Image:
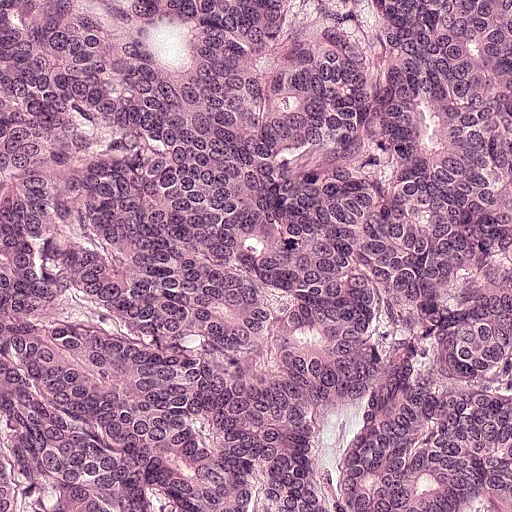
A 0.25-mm field of an H&E-stained sentinel lymph node from a breast-cancer patient (whole-slide image), shown at about 20×.
Question:
Show where the tumour is in this image.
Answer:
Metastatic tumour covers the whole field.
Over 95% of the image area is annotated as tumour.